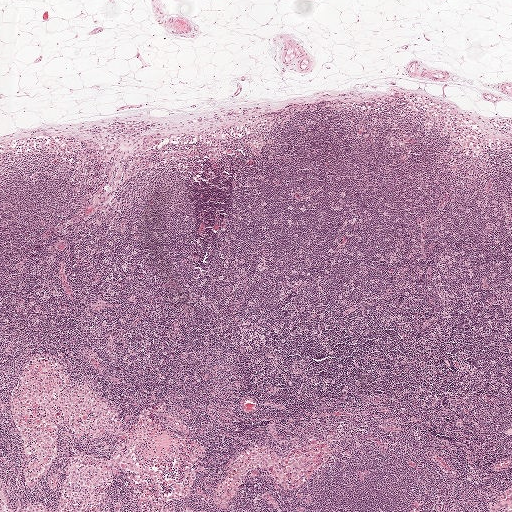
This is a crop of a whole-slide image: an H&E-stained breast-cancer sentinel lymph node section at roughly 2.5× magnification (the crop spans about 2.0 mm).
Question: Show where the tumour is in this image.
Answer: Boundaries of two metastatic tumour regions, simplified and listed clockwise, largest first: region 1: (161, 134), (162, 139), (159, 144), (144, 151), (139, 156), (130, 159), (135, 147), (142, 143), (144, 139), (152, 135); region 2: (114, 142), (117, 142), (118, 148), (109, 159), (106, 160), (101, 160), (101, 145), (105, 143), (109, 144).
Tumour covers under 5% of the frame.